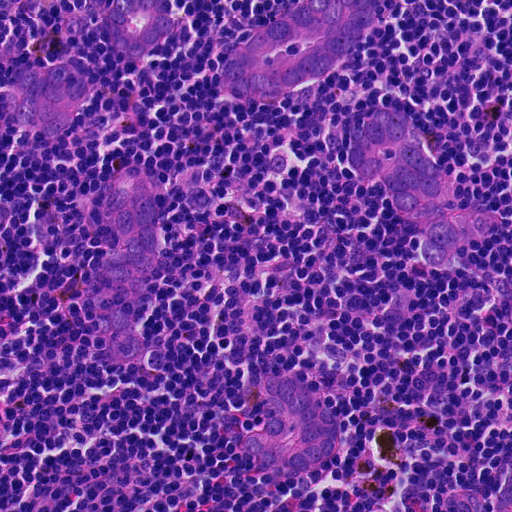
This is a crop of a whole-slide image: an H&E-stained breast-cancer sentinel lymph node section at roughly 20× magnification (the crop spans about 0.23 mm).
Outlines of seven tumour regions, largest first (closed clockwise paths, crop pixels): region 1: (388, 108), (422, 130), (432, 148), (440, 189), (450, 206), (496, 212), (496, 231), (461, 247), (450, 263), (430, 267), (420, 250), (422, 231), (396, 212), (376, 178), (366, 184), (350, 172), (346, 152), (350, 133), (367, 110); region 2: (308, 0), (378, 0), (376, 22), (333, 66), (304, 92), (268, 105), (246, 105), (228, 98), (218, 80), (222, 60); region 3: (146, 165), (160, 180), (163, 258), (140, 313), (145, 352), (126, 362), (108, 355), (85, 300), (87, 280), (113, 250), (103, 196), (108, 178), (124, 167); region 4: (280, 373), (299, 379), (332, 408), (339, 448), (308, 471), (287, 472), (244, 458), (246, 438), (262, 428), (274, 410), (259, 398), (261, 378); region 5: (53, 64), (72, 64), (88, 76), (88, 96), (68, 129), (49, 134), (30, 130), (14, 118), (12, 79); region 6: (112, 0), (169, 0), (172, 21), (164, 39), (128, 60), (113, 49), (104, 32), (104, 12); region 7: (511, 467), (511, 511), (500, 511), (499, 486), (510, 468).
About 15% of this field is tumour.